Image:
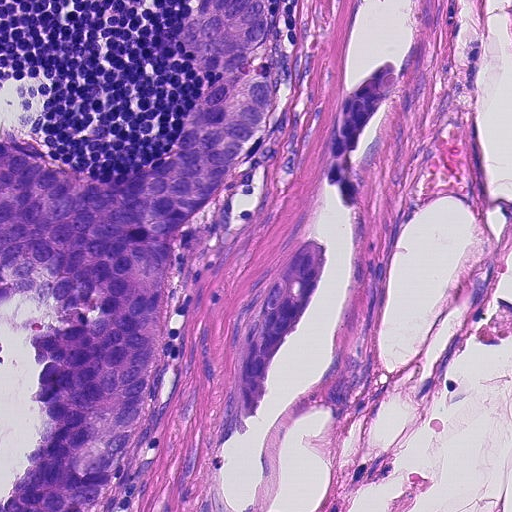
Lymph node section stained with H&E, from a whole-slide image of a breast-cancer sentinel node. Magnification about 20×, about 0.23 mm across the frame.
Question:
Which parts of this field are metastatic tumour? Answer with the outline of each region, in pixels.
Answer:
Tumour region outline (a closed clockwise path, crop pixels): (188, 0), (266, 0), (278, 22), (275, 100), (180, 231), (160, 424), (118, 493), (94, 511), (0, 511), (36, 440), (26, 341), (32, 326), (55, 322), (49, 296), (36, 290), (0, 310), (0, 137), (64, 166), (142, 168), (172, 143), (210, 76), (176, 35).
About 25% of this field is tumour.